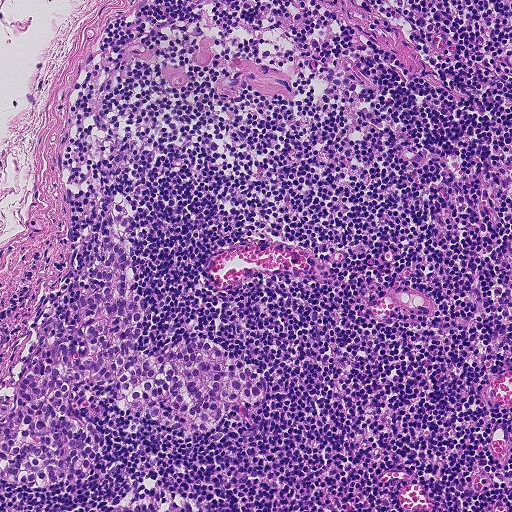
Lymph node section stained with H&E, from a whole-slide image of a breast-cancer sentinel node. Magnification about 10×, about 0.46 mm across the frame.
The outlined metastatic tumour's edge, as a closed clockwise path of 23 points: (118, 192), (133, 212), (136, 347), (150, 358), (206, 339), (260, 367), (266, 392), (192, 438), (146, 416), (138, 432), (122, 432), (124, 415), (110, 406), (76, 489), (4, 484), (0, 421), (36, 338), (29, 325), (52, 306), (76, 323), (78, 280), (102, 291), (90, 272).
The annotated tumour makes up about 10% of the crop.